Image:
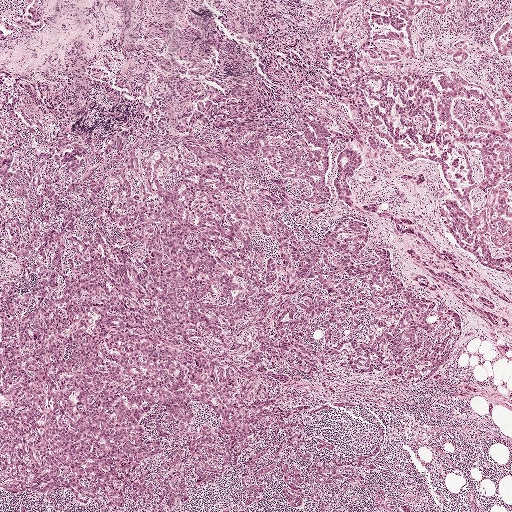
A 2.0-mm field of an H&E-stained sentinel lymph node from a breast-cancer patient (whole-slide image), shown at about 2.5×.
Question:
Is any metastatic breast cancer visible in this crop?
Answer:
Yes.
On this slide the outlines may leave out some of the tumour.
Boundaries of three metastatic tumour regions, simplified and listed clockwise, largest first: region 1: (171, 220), (199, 227), (213, 272), (182, 321), (178, 350), (194, 424), (149, 413), (160, 448), (131, 474), (119, 505), (60, 487), (0, 489), (0, 280), (19, 271), (19, 243), (60, 230), (88, 239), (104, 232), (125, 249); region 2: (507, 189), (511, 193), (510, 278), (485, 266), (468, 262), (455, 240), (436, 226), (434, 214), (439, 204), (449, 198), (456, 198), (464, 211), (473, 211), (483, 206), (488, 194), (494, 190); region 3: (504, 83), (511, 91), (511, 106), (502, 96), (499, 91), (499, 88).
The annotated tumour makes up about 20% of the crop.